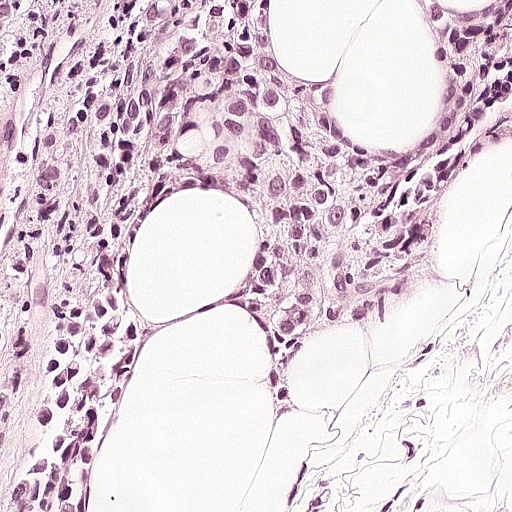
A 0.25-mm field of an H&E-stained sentinel lymph node from a breast-cancer patient (whole-slide image), shown at about 20×.
Metastatic tumour is annotated in this field.
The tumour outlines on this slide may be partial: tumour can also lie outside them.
The outlined metastatic tumour's edge, as a closed clockwise path of 21 points: (0, 0), (274, 0), (280, 72), (330, 87), (354, 146), (400, 152), (440, 112), (409, 0), (483, 17), (511, 0), (511, 129), (448, 180), (426, 299), (304, 356), (282, 394), (238, 299), (238, 203), (141, 216), (154, 368), (72, 510), (0, 511).
About 55% of the image area is annotated as tumour.